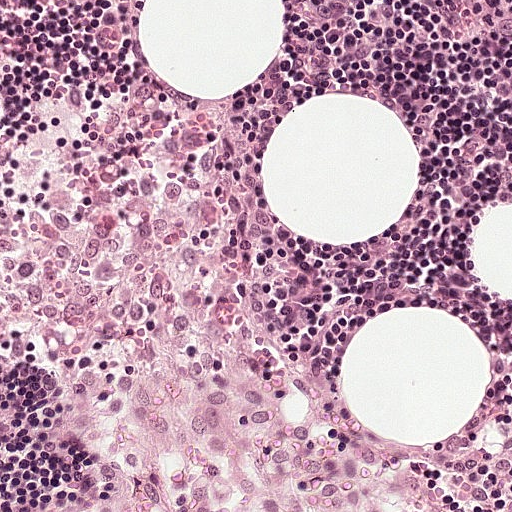
Lymph node section stained with H&E, from a whole-slide image of a breast-cancer sentinel node. Magnification about 20×, about 0.25 mm across the frame.